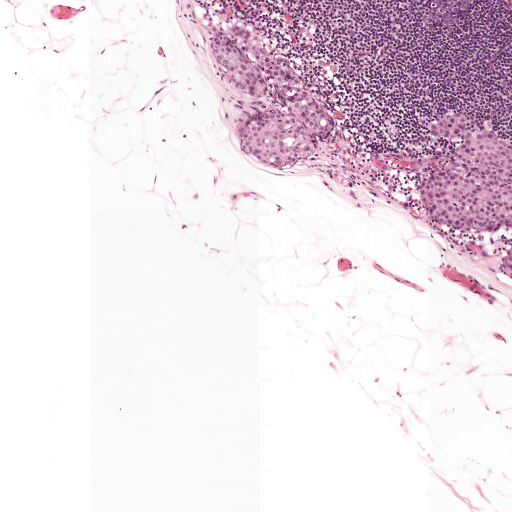
Lymph node section stained with H&E, from a whole-slide image of a breast-cancer sentinel node. Magnification about 5×, about 1 mm across the frame.
Boundaries of three metastatic tumour regions, simplified and listed clockwise, largest first: region 1: (227, 23), (239, 25), (283, 54), (302, 87), (324, 101), (334, 123), (330, 135), (318, 139), (309, 162), (284, 168), (248, 158), (237, 149), (233, 137), (237, 125), (272, 111), (287, 110), (259, 76), (262, 96), (241, 96), (220, 82), (210, 45), (215, 33); region 2: (450, 103), (476, 111), (511, 146), (511, 239), (448, 230), (427, 215), (422, 203), (420, 178), (429, 170), (452, 166), (456, 139), (431, 138), (424, 127), (428, 114), (437, 106); region 3: (511, 248), (511, 282), (508, 280), (500, 270), (500, 258), (509, 249).
Tumour covers about 5% of the frame.